H&E-stained section of a sentinel lymph node (breast cancer), from a whole-slide image, viewed at about 5×: the field is about 1 mm across.
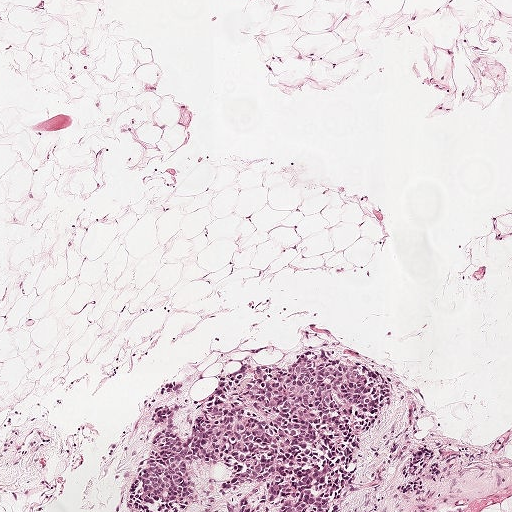
One metastatic tumour region; its boundary, reduced to 24 corners and listed clockwise: (319, 350), (379, 370), (388, 405), (357, 443), (338, 510), (229, 511), (255, 487), (218, 493), (230, 473), (193, 458), (202, 489), (191, 504), (130, 506), (157, 424), (149, 413), (169, 400), (154, 383), (180, 378), (174, 417), (190, 434), (213, 382), (246, 365), (290, 365), (301, 351).
About 10% of this field is tumour.